Image:
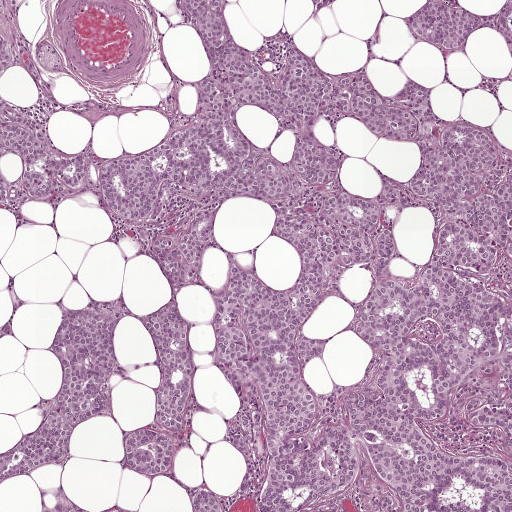
H&E-stained section of a sentinel lymph node (breast cancer), from a whole-slide image, viewed at about 5×: the field is about 1 mm across.
Question:
Where is the metastatic tumour in this field?
Answer:
Outlines of six tumour regions, largest first (closed clockwise paths, crop pixels): region 1: (181, 0), (223, 0), (264, 83), (299, 50), (381, 98), (419, 82), (414, 140), (465, 123), (493, 185), (511, 165), (511, 511), (262, 511), (264, 401), (222, 371), (201, 284), (175, 299), (173, 475), (117, 455), (159, 392), (123, 317), (108, 418), (0, 477), (58, 399), (67, 316), (145, 312), (172, 224), (216, 214), (207, 285), (238, 243), (268, 288), (301, 268), (254, 196), (5, 208), (0, 101), (54, 152), (153, 152), (213, 70); region 2: (425, 0), (454, 7), (466, 13), (492, 16), (499, 13), (509, 4), (509, 0), (511, 0), (511, 71), (509, 56), (510, 41), (502, 30), (489, 27), (474, 29), (463, 47), (458, 50), (418, 34), (408, 25), (406, 18); region 3: (0, 2), (13, 30), (17, 46), (11, 61), (0, 72); region 4: (209, 491), (221, 498), (223, 511), (194, 511), (192, 505), (196, 492); region 5: (60, 503), (74, 504), (87, 509), (87, 511), (55, 511); region 6: (105, 504), (119, 506), (124, 511), (101, 511).
Tumour covers about 60% of the frame.